A 2.0-mm field of an H&E-stained sentinel lymph node from a breast-cancer patient (whole-slide image), shown at about 2.5×.
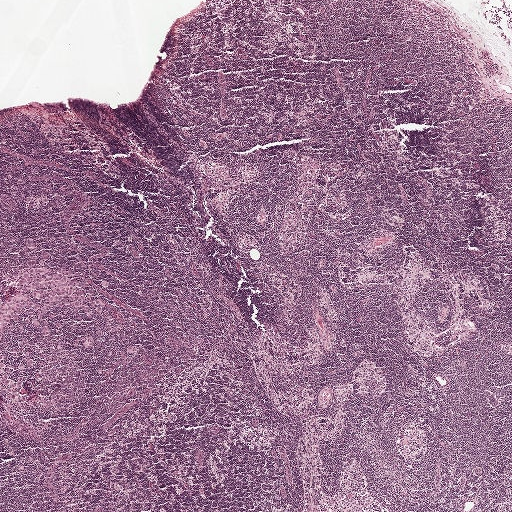
Metastatic tumour is annotated in this field.
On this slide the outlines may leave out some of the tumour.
Boundaries of two metastatic tumour regions, simplified and listed clockwise, largest first: region 1: (37, 264), (71, 271), (89, 283), (93, 300), (125, 344), (111, 346), (102, 339), (99, 350), (83, 352), (80, 342), (102, 325), (97, 317), (87, 323), (71, 310), (51, 325), (47, 341), (24, 332), (28, 351), (0, 338), (0, 311), (21, 267); region 2: (0, 348), (17, 353), (30, 365), (27, 371), (16, 375), (12, 380), (12, 383), (21, 381), (25, 406), (25, 417), (22, 417), (15, 414), (10, 406), (0, 400).
About 5% of the image area is annotated as tumour.